A 0.93-mm field of an H&E-stained sentinel lymph node from a breast-cancer patient (whole-slide image), shown at about 5×.
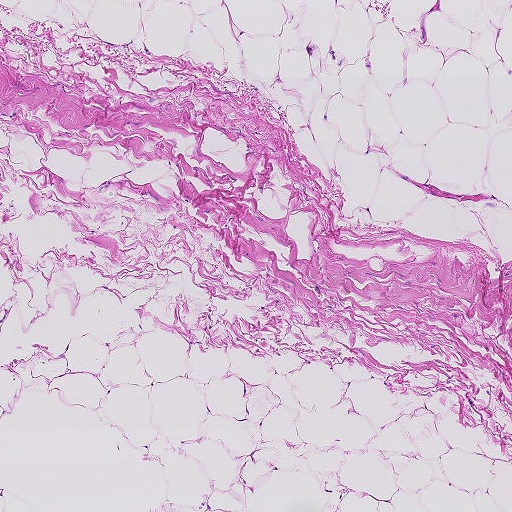
Question: Is any metastatic breast cancer visible in this crop?
Answer: No. No metastatic tumour is outlined in this field.